Image:
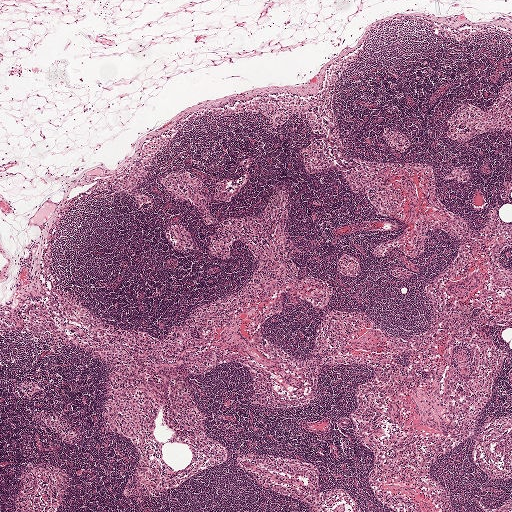
H&E-stained section of a sentinel lymph node (breast cancer), from a whole-slide image, viewed at about 2.5×: the field is about 2.0 mm across.
Question:
Is any metastatic breast cancer visible in this crop?
Answer:
No. No metastatic tumour is outlined in this field.